Question: 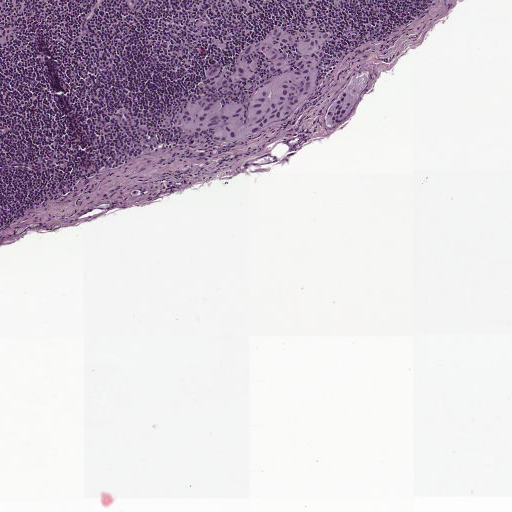
A 1-mm field of an H&E-stained sentinel lymph node from a breast-cancer patient (whole-slide image), shown at about 5×.
About how much of this crop is taken up by metastatic carcinoma?

Choices:
 (A) about 10% to 20%
 (B) none: no tumour is outlined
 (C) about 50% or more
 (D) about 5% or less
 (E) about 25% to 45%

Answer: (D) about 5% or less
About 5% of the field is tumour.
Outlines of two tumour regions, largest first (closed clockwise paths, crop pixels): region 1: (316, 21), (320, 29), (333, 31), (322, 46), (325, 57), (320, 60), (315, 90), (295, 118), (264, 134), (230, 142), (208, 138), (208, 130), (197, 137), (164, 130), (157, 121), (179, 111), (209, 63), (221, 63), (221, 72), (230, 71), (242, 51), (281, 27), (304, 32); region 2: (363, 72), (366, 79), (356, 99), (354, 111), (336, 125), (324, 122), (326, 111), (348, 86), (356, 74).
Question: 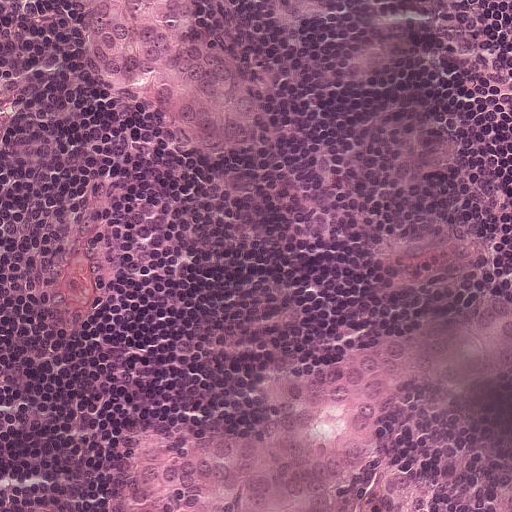
H&E-stained section of a sentinel lymph node (breast cancer), from a whole-slide image, viewed at about 20×: the field is about 0.25 mm across.
About how much of this crop is taken up by metastatic carcinoma?

Choices:
 (A) about 10% to 20%
 (B) about 50% or more
 (C) about 5% or less
 (D) about 25% to 45%
 (E) none: no tumour is outlined

Answer: (D) about 25% to 45%
About 25% of the field is tumour.
Three metastatic tumour regions, each outlined as a closed clockwise path in crop pixels (x, y), largest first: region 1: (496, 294), (511, 301), (511, 377), (420, 403), (382, 429), (386, 452), (418, 482), (428, 511), (101, 511), (101, 504), (109, 456), (133, 420), (161, 411), (198, 426), (250, 424), (262, 374), (310, 356), (344, 324), (410, 332), (469, 298); region 2: (182, 0), (186, 10), (182, 39), (217, 50), (260, 88), (267, 146), (234, 163), (220, 160), (144, 108), (98, 88), (82, 66), (74, 2); region 3: (511, 477), (511, 511), (493, 511), (496, 506), (500, 502), (501, 498), (506, 490), (508, 486), (509, 486).
Question: 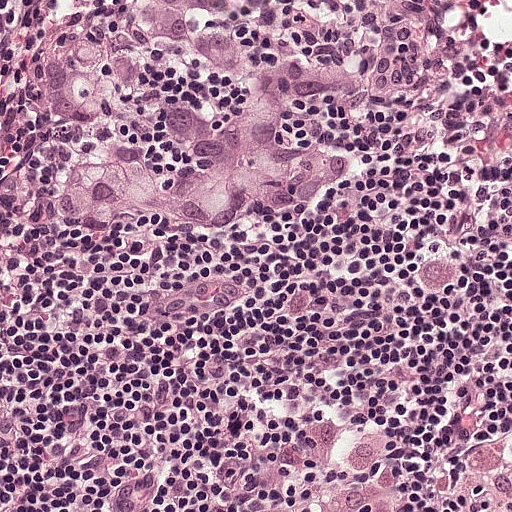
Lymph node section stained with H&E, from a whole-slide image of a breast-cancer sentinel node. Magnification about 20×, about 0.25 mm across the frame.
About how much of this crop is taken up by metastatic carcinoma?

Choices:
 (A) about 50% or more
 (B) none: no tumour is outlined
 (C) about 25% to 45%
 (D) about 5% or less
 (E) about 10% to 20%

Answer: (E) about 10% to 20%
About 20% of the field is tumour.
The outlined metastatic tumour's edge, as a closed clockwise path of 18 points: (246, 0), (254, 47), (307, 50), (381, 84), (358, 100), (327, 90), (300, 97), (308, 132), (365, 146), (365, 168), (322, 205), (232, 224), (168, 212), (107, 224), (61, 206), (69, 134), (34, 56), (96, 9).
Question: 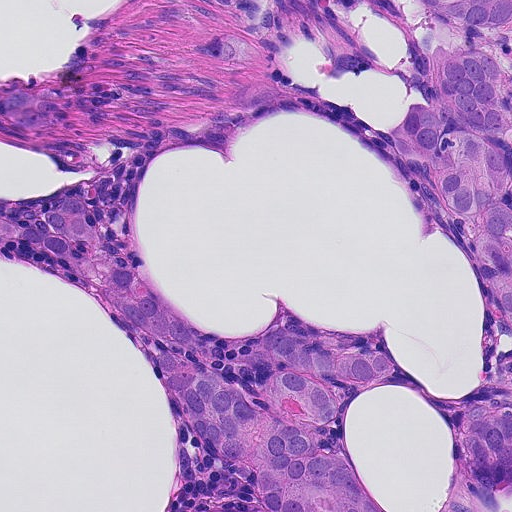
A 0.23-mm field of an H&E-stained sentinel lymph node from a breast-cancer patient (whole-slide image), shown at about 20×.
About how much of this crop is taken up by metastatic carcinoma?

Choices:
 (A) about 5% or less
 (B) about 10% to 20%
 (C) none: no tumour is outlined
 (D) about 50% or more
 (E) about 25% to 45%

Answer: (D) about 50% or more
About 80% of the field is tumour.
One metastatic tumour region; its boundary, reduced to 18 corners and listed clockwise: (511, 0), (511, 511), (265, 511), (245, 472), (194, 444), (124, 327), (36, 252), (0, 249), (0, 192), (21, 200), (84, 184), (126, 148), (70, 155), (18, 138), (0, 119), (0, 86), (75, 47), (110, 5).